This is a crop of a whole-slide image: an H&E-stained breast-cancer sentinel lymph node section at roughly 40× magnification (the crop spans about 0.12 mm).
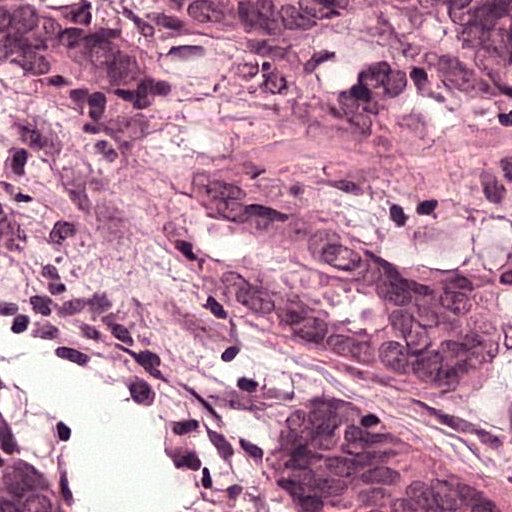
Three metastatic tumour regions, each outlined as a closed clockwise path in crop pixels (x, y), largest first: region 1: (245, 211), (266, 223), (304, 220), (410, 283), (511, 294), (511, 448), (397, 425), (507, 482), (511, 511), (194, 511), (257, 484), (298, 387), (344, 400), (304, 367), (210, 326), (182, 298), (201, 220); region 2: (0, 0), (511, 0), (511, 99), (425, 94), (338, 44), (320, 44), (202, 67), (197, 108), (175, 139), (75, 139), (2, 112); region 3: (0, 380), (38, 400), (72, 431), (107, 510), (0, 511).
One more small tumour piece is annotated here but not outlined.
About 50% of this field is tumour.